Question: 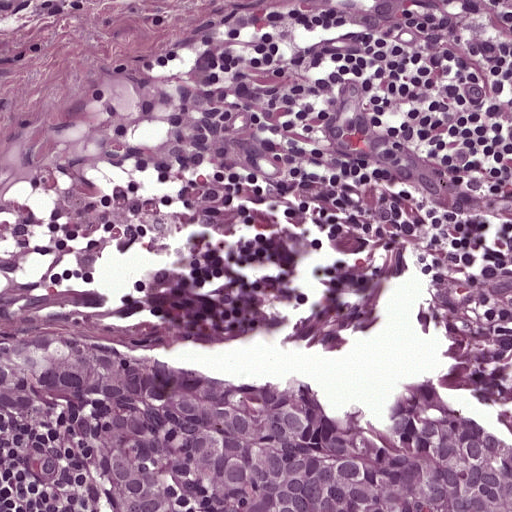
Lymph node section stained with H&E, from a whole-slide image of a breast-cancer sentinel node. Magnification about 20×, about 0.25 mm across the frame.
Roughly what share of this field is metastatic tumour?

Choices:
 (A) about 10% to 20%
 (B) about 50% or more
 (C) none: no tumour is outlined
 (D) about 5% or less
 (E) about 25% to 45%

Answer: (E) about 25% to 45%
About 25% of the field is tumour.
Tumour region outline (a closed clockwise path, crop pixels): (66, 331), (220, 372), (294, 372), (358, 412), (394, 400), (423, 374), (478, 418), (511, 427), (511, 511), (108, 511), (68, 457), (6, 418), (0, 343).